This is a crop of a whole-slide image: an H&E-stained breast-cancer sentinel lymph node section at roughly 5× magnification (the crop spans about 0.93 mm).
Image:
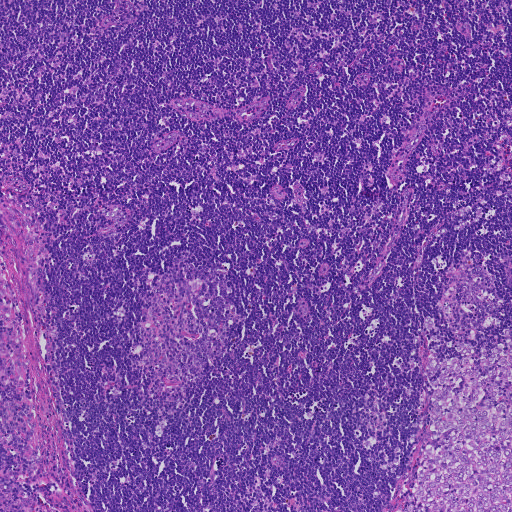
Question:
Outline the metastatic carcinoma in this image, as closed paths of (x, y) pixel coordinates.
Answer:
Boundaries of five metastatic tumour regions, simplified and listed clockwise, largest first: region 1: (503, 327), (511, 328), (511, 511), (403, 511), (414, 490), (431, 418), (432, 390), (423, 363), (429, 349), (439, 358), (459, 359), (458, 352), (445, 345), (450, 340), (481, 350), (502, 342); region 2: (511, 142), (511, 183), (509, 181), (502, 179), (496, 175), (491, 170), (489, 163), (499, 160), (504, 156), (509, 150); region 3: (464, 206), (471, 206), (484, 210), (482, 217), (478, 223), (471, 224), (465, 228), (456, 230), (454, 227), (460, 222), (473, 218), (474, 211), (462, 216), (455, 217), (454, 214), (457, 208); region 4: (424, 316), (432, 316), (434, 319), (435, 333), (435, 340), (433, 340), (423, 326); region 5: (414, 349), (417, 350), (417, 352), (412, 357), (415, 360), (416, 364), (413, 366), (408, 363), (409, 353).
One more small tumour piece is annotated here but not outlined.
About 5% of this field is tumour.